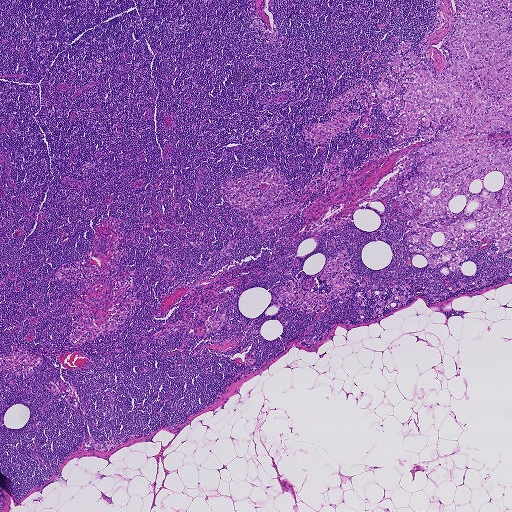
Lymph node section stained with H&E, from a whole-slide image of a breast-cancer sentinel node. Magnification about 2.5×, about 1.9 mm across the frame.
The outlined metastatic tumour's edge, as a closed clockwise path of 36 points: (511, 0), (511, 258), (476, 234), (442, 248), (468, 256), (451, 270), (453, 254), (434, 267), (409, 249), (424, 250), (405, 239), (419, 232), (407, 224), (421, 208), (404, 214), (392, 197), (424, 173), (418, 151), (453, 121), (421, 118), (414, 135), (396, 139), (406, 102), (387, 116), (381, 105), (405, 86), (382, 99), (376, 90), (413, 80), (391, 68), (408, 40), (403, 61), (413, 53), (436, 76), (449, 68), (456, 2).
About 10% of this field is tumour.